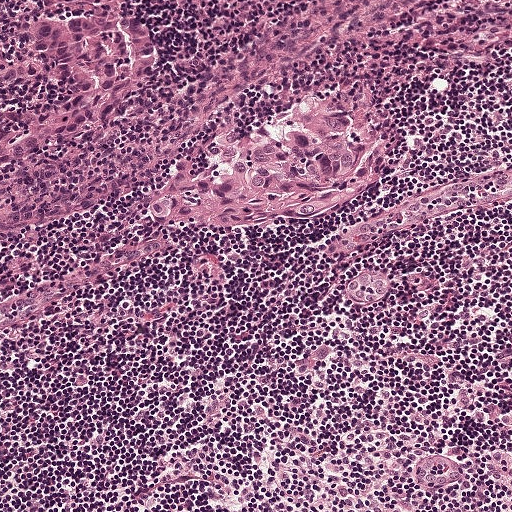
A 0.5-mm field of an H&E-stained sentinel lymph node from a breast-cancer patient (whole-slide image), shown at about 10×.
Outlines of two tumour regions, largest first (closed clockwise paths, crop pixels): region 1: (331, 80), (360, 82), (384, 174), (336, 212), (306, 220), (170, 228), (137, 218), (135, 193), (145, 174), (209, 128), (285, 112), (290, 98); region 2: (0, 0), (139, 0), (152, 46), (152, 78), (136, 107), (63, 144), (2, 162).
About 15% of the image area is annotated as tumour.